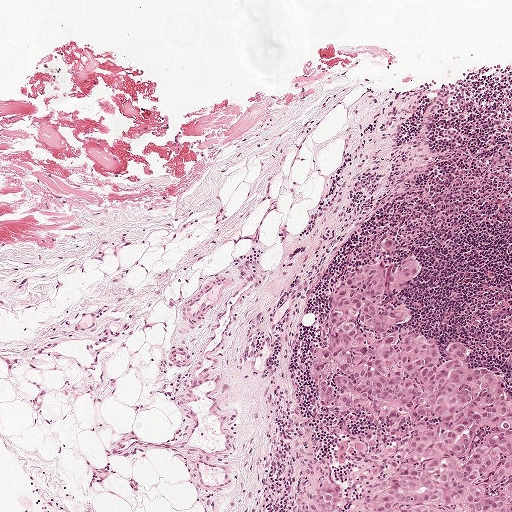
H&E-stained section of a sentinel lymph node (breast cancer), from a whole-slide image, viewed at about 5×: the field is about 1 mm across.
Question: Is there metastatic carcinoma in this field?
Answer: Yes.
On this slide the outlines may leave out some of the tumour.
Boundaries of two metastatic tumour regions, simplified and listed clockwise, largest first: region 1: (392, 238), (398, 260), (424, 264), (423, 276), (399, 297), (412, 312), (402, 328), (436, 340), (439, 365), (452, 359), (446, 343), (463, 340), (471, 365), (511, 396), (511, 511), (368, 511), (389, 469), (392, 445), (378, 430), (323, 408), (310, 376), (316, 349), (334, 336), (340, 299); region 2: (328, 491), (332, 491), (339, 496), (339, 511), (320, 511), (320, 508), (316, 504), (318, 496).
About 10% of the image area is annotated as tumour.